H&E-stained section of a sentinel lymph node (breast cancer), from a whole-slide image, viewed at about 20×: the field is about 0.25 mm across.
Image:
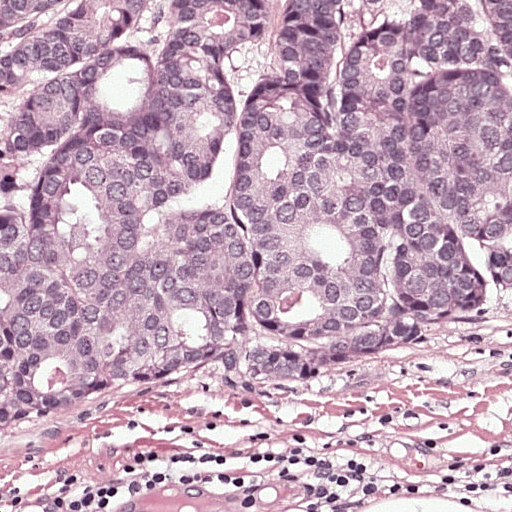
Question:
Where is the metastatic tumour in this field? Give each region's outline as (x, y) pixel points.
Answer:
One metastatic tumour region; its boundary, reduced to 7 corners and listed clockwise: (0, 0), (511, 0), (511, 339), (412, 362), (153, 388), (83, 423), (0, 441).
Tumour covers about 75% of the frame.